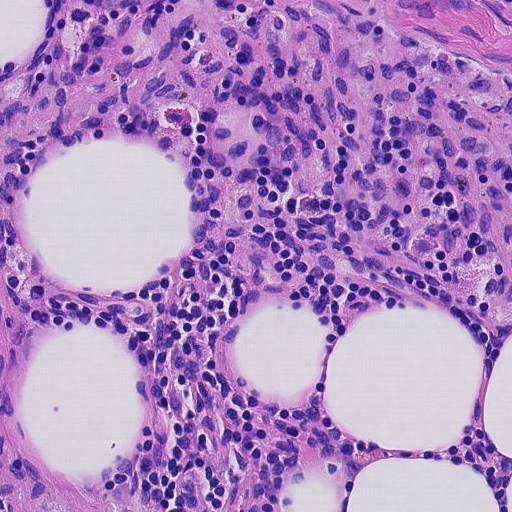
A 0.23-mm field of an H&E-stained sentinel lymph node from a breast-cancer patient (whole-slide image), shown at about 20×.
Question: Does this lymph node field contain metastatic tumour?
Answer: No, this field holds no outlined metastasis.